Image:
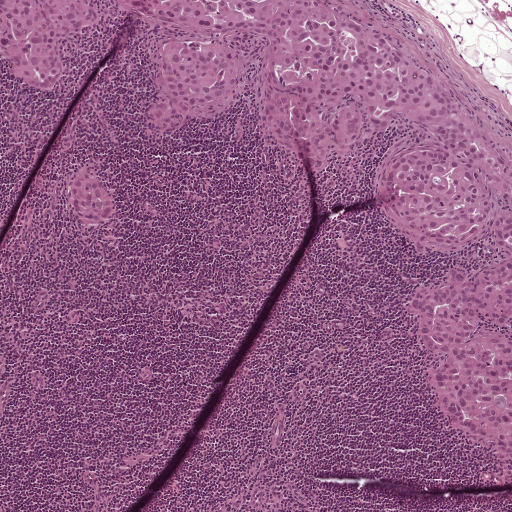
Lymph node section stained with H&E, from a whole-slide image of a breast-cancer sentinel node. Magnification about 5×, about 1 mm across the frame.
Question:
Describe where the metastatic carcinoma lies in this crop.
Answer:
Outlines of three tumour regions, largest first (closed clockwise paths, crop pixels): region 1: (106, 0), (345, 0), (415, 49), (511, 147), (511, 469), (449, 431), (425, 384), (440, 356), (420, 353), (408, 320), (422, 289), (449, 268), (500, 260), (496, 243), (487, 228), (466, 251), (428, 257), (390, 230), (377, 204), (373, 186), (389, 156), (400, 143), (436, 138), (408, 119), (314, 175), (264, 130), (263, 80), (245, 54), (240, 88), (222, 116), (160, 135), (146, 125), (159, 48), (212, 36); region 2: (0, 0), (85, 0), (97, 14), (85, 38), (74, 50), (63, 84), (49, 93), (32, 94), (4, 74), (0, 64); region 3: (86, 166), (99, 177), (109, 189), (115, 203), (118, 218), (106, 226), (90, 226), (76, 219), (71, 205), (68, 189), (74, 175).
Tumour covers about 30% of the frame.